Lymph node section stained with H&E, from a whole-slide image of a breast-cancer sentinel node. Magnification about 2.5×, about 2.0 mm across the frame.
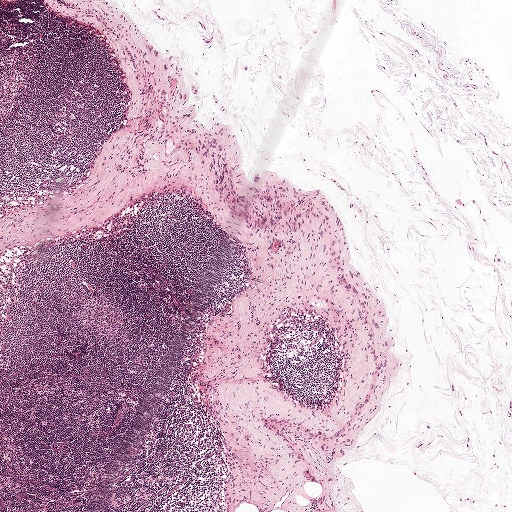
Question: Does this lymph node field contain metastatic tumour?
Answer: No. No metastatic tumour is outlined in this field.